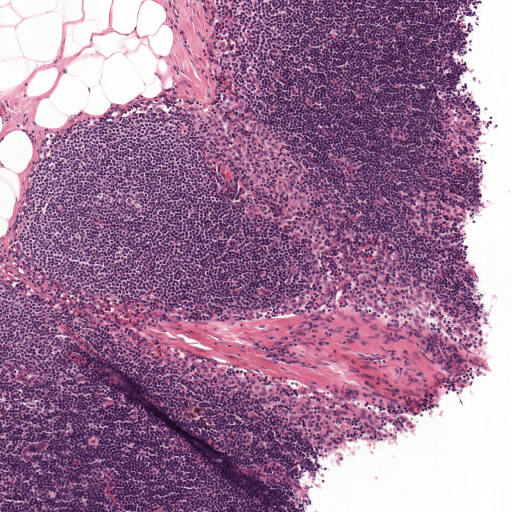
H&E-stained section of a sentinel lymph node (breast cancer), from a whole-slide image, viewed at about 5×: the field is about 1 mm across.